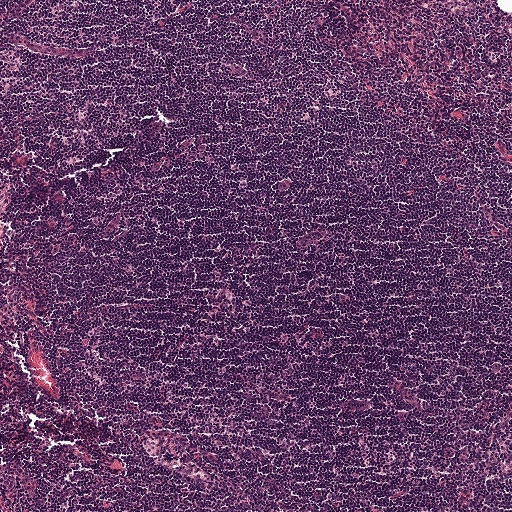
H&E-stained section of a sentinel lymph node (breast cancer), from a whole-slide image, viewed at about 5×: the field is about 1 mm across.